Question: 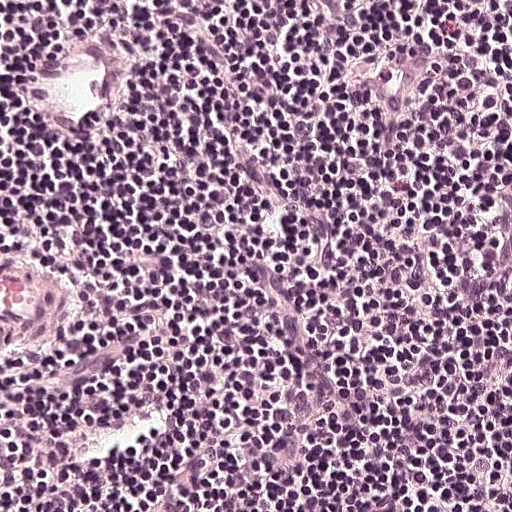
About what magnification does this crop show?

Choices:
 (A) about 5×
 (B) about 2.5×
 (C) about 10×
 (D) about 20×
 (E) about 40×

Answer: (D) about 20×
A 0.25-mm field of an H&E-stained sentinel lymph node from a breast-cancer patient (whole-slide image), shown at about 20×.